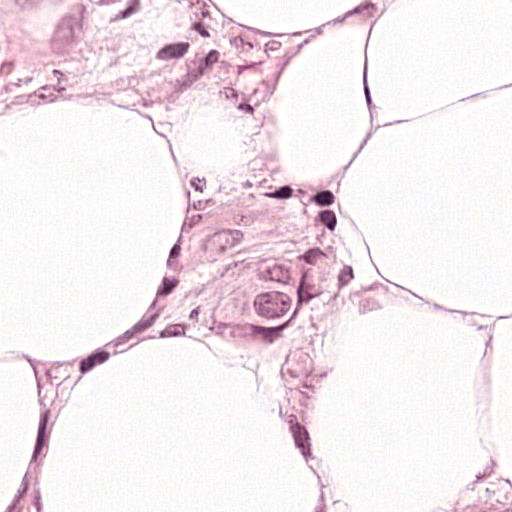
H&E-stained section of a sentinel lymph node (breast cancer), from a whole-slide image, viewed at about 40×: the field is about 0.12 mm across.
Boundaries of two metastatic tumour regions, simplified and listed clockwise, largest first: region 1: (296, 255), (376, 255), (379, 282), (373, 298), (358, 312), (305, 348), (303, 355), (289, 358), (266, 357), (230, 341), (237, 325), (258, 300), (266, 277), (296, 259); region 2: (503, 484), (511, 484), (511, 511), (336, 511), (342, 506), (342, 499), (481, 499), (503, 492).
The annotated tumour makes up about 5% of the crop.